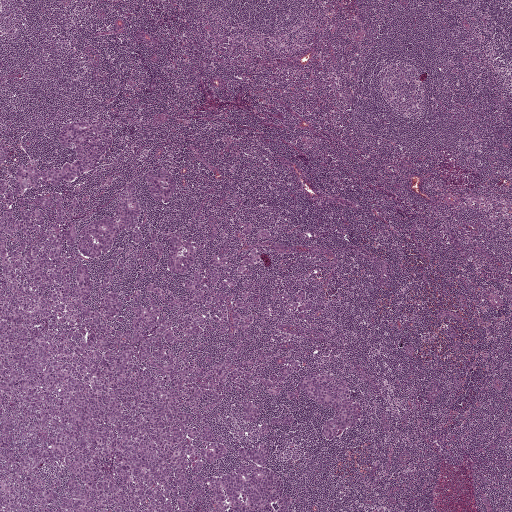
This is a crop of a whole-slide image: an H&E-stained breast-cancer sentinel lymph node section at roughly 2.5× magnification (the crop spans about 2.0 mm).
Boundaries of two metastatic tumour regions, simplified and listed clockwise, largest first: region 1: (102, 123), (99, 166), (41, 193), (113, 214), (134, 184), (145, 236), (247, 219), (272, 238), (244, 282), (312, 297), (254, 303), (288, 337), (250, 354), (346, 380), (358, 426), (331, 446), (332, 408), (302, 396), (266, 397), (244, 425), (237, 396), (211, 413), (227, 457), (201, 474), (244, 463), (268, 416), (294, 412), (262, 439), (290, 511), (0, 511), (4, 140), (13, 167), (60, 167), (77, 152), (60, 127); region 2: (162, 167), (173, 174), (177, 186), (172, 202), (158, 202), (151, 196), (143, 176), (148, 172), (154, 171).
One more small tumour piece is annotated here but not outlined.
About 35% of the image area is annotated as tumour.